H&E-stained section of a sentinel lymph node (breast cancer), from a whole-slide image, viewed at about 20×: the field is about 0.25 mm across.
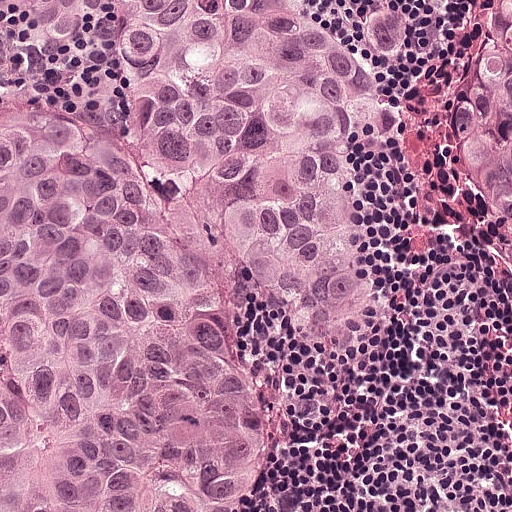
Question: Is there metastatic carcinoma in this field?
Answer: Yes.
One metastatic tumour region; its boundary, reduced to 8 corners and listed clockwise: (0, 0), (511, 0), (511, 299), (401, 150), (396, 324), (338, 402), (278, 510), (0, 511).
About 85% of the image area is annotated as tumour.